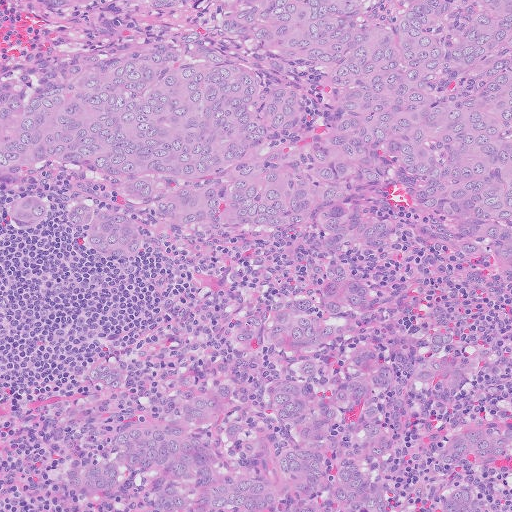
A 0.51-mm field of an H&E-stained sentinel lymph node from a breast-cancer patient (whole-slide image), shown at about 10×.
Question: Which parts of this field are metastatic tumour? Answer with the outline of each region, in pixels.
Answer: One metastatic tumour region; its boundary, reduced to 22 corners and listed clockwise: (11, 0), (511, 0), (511, 492), (494, 490), (487, 511), (96, 511), (70, 492), (66, 470), (106, 448), (124, 408), (88, 372), (121, 369), (148, 426), (163, 419), (235, 341), (257, 246), (126, 267), (24, 244), (1, 217), (0, 79), (98, 55), (110, 21).
About 80% of this field is tumour.